Question: 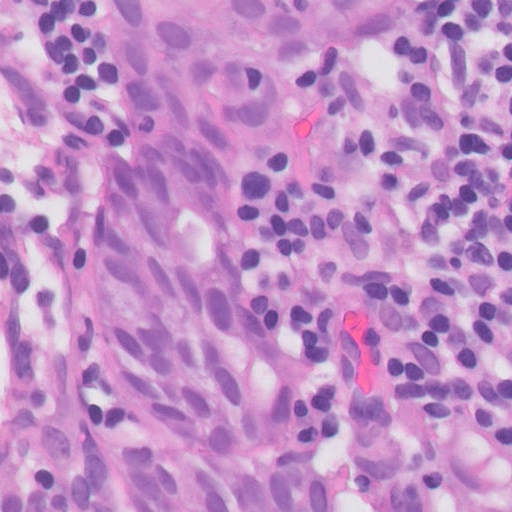
Which magnification is this H&E lymph node field most likely shown at?

Choices:
 (A) about 2.5×
 (B) about 40×
 (C) about 10×
 (D) about 20×
 (E) about 5×

Answer: (B) about 40×
H&E-stained section of a sentinel lymph node (breast cancer), from a whole-slide image, viewed at about 40×: the field is about 0.13 mm across.
The outlined metastatic tumour's edge, as a closed clockwise path of 8 points: (105, 0), (312, 0), (328, 26), (330, 94), (270, 207), (356, 511), (69, 511), (67, 300).
About 45% of the image area is annotated as tumour.